A 0.25-mm field of an H&E-stained sentinel lymph node from a breast-cancer patient (whole-slide image), shown at about 20×.
Question: 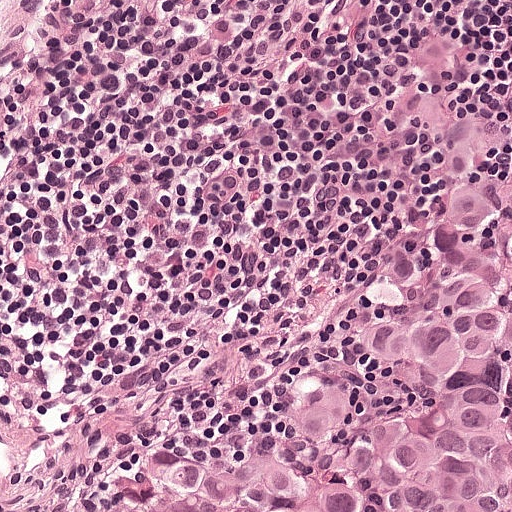
About how much of this crop is taken up by metastatic carcinoma?

Choices:
 (A) about 50% or more
 (B) about 10% to 20%
 (C) none: no tumour is outlined
 (D) about 25% to 45%
 (E) about 5% or less

Answer: (D) about 25% to 45%
About 35% of the field is tumour.
Metastatic tumour outline, simplified to 10 points and listed clockwise in crop pixels (x, y): (510, 105), (511, 511), (62, 511), (198, 432), (218, 384), (293, 302), (306, 262), (374, 173), (436, 152), (483, 112).